Question: 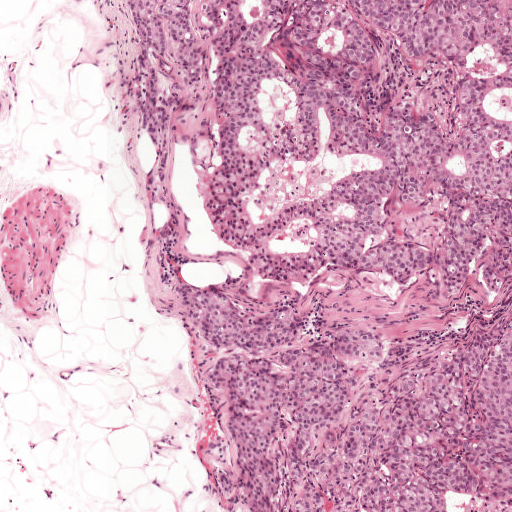
At roughly what magnification is this field shown?

Choices:
 (A) about 20×
 (B) about 2.5×
 (C) about 5×
 (D) about 40×
 (E) about 10×

Answer: (C) about 5×
H&E-stained section of a sentinel lymph node (breast cancer), from a whole-slide image, viewed at about 5×: the field is about 1 mm across.
The outlined metastatic tumour's edge, as a closed clockwise path of 11 points: (127, 0), (511, 0), (511, 511), (235, 511), (216, 490), (220, 465), (234, 476), (233, 442), (164, 272), (170, 223), (149, 178).
Tumour covers about 65% of the frame.